Question: 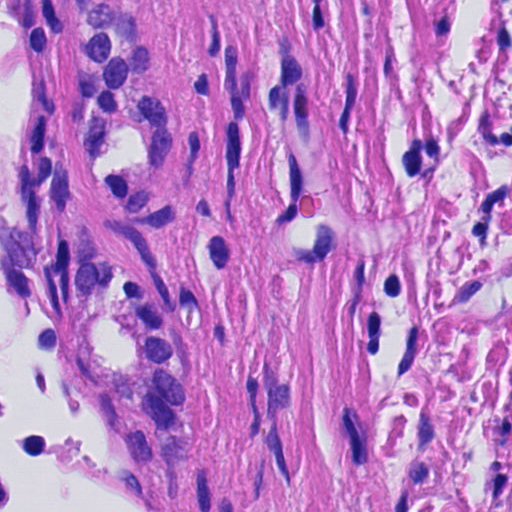
About what magnification does this crop show?

Choices:
 (A) about 10×
 (B) about 20×
 (C) about 40×
 (D) about 5×
 (E) about 2.5×

Answer: (C) about 40×
Lymph node section stained with H&E, from a whole-slide image of a breast-cancer sentinel node. Magnification about 40×, about 0.12 mm across the frame.
Two metastatic tumour regions, each outlined as a closed clockwise path in crop pixels (x, y), largest first: region 1: (76, 227), (157, 279), (187, 353), (190, 430), (159, 495), (61, 377); region 2: (75, 0), (127, 0), (140, 11), (171, 161), (148, 231), (95, 184), (61, 116), (65, 37).
The annotated tumour makes up about 15% of the crop.